Image:
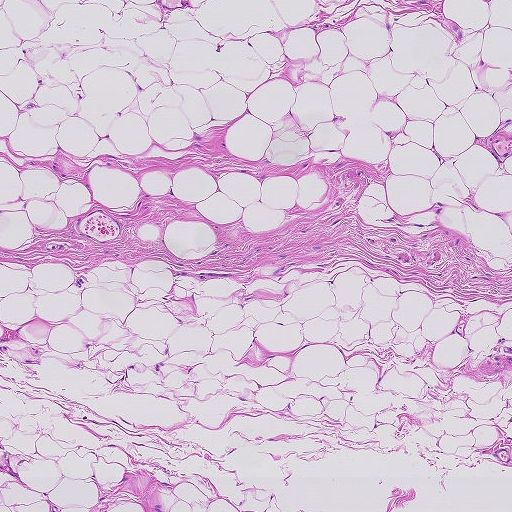
A 0.93-mm field of an H&E-stained sentinel lymph node from a breast-cancer patient (whole-slide image), shown at about 5×.
Question:
Is any metastatic breast cancer visible in this crop?
Answer:
No: no metastatic tumour is outlined anywhere in this field.